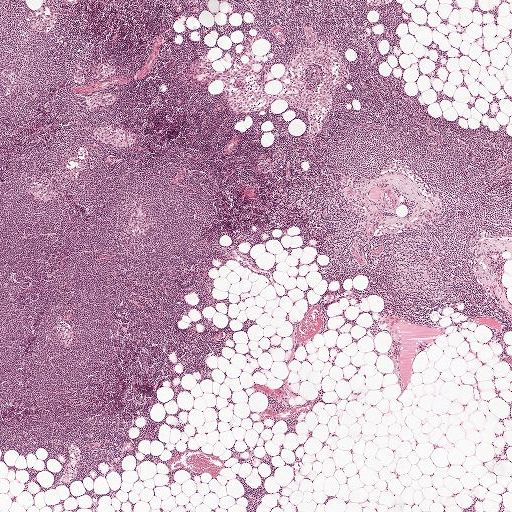
Lymph node section stained with H&E, from a whole-slide image of a breast-cancer sentinel node. Magnification about 2.5×, about 2.0 mm across the frame.
Question: Does this lymph node field contain metastatic tumour?
Answer: No, this field holds no outlined metastasis.